Lymph node section stained with H&E, from a whole-slide image of a breast-cancer sentinel node. Magnification about 5×, about 1 mm across the frame.
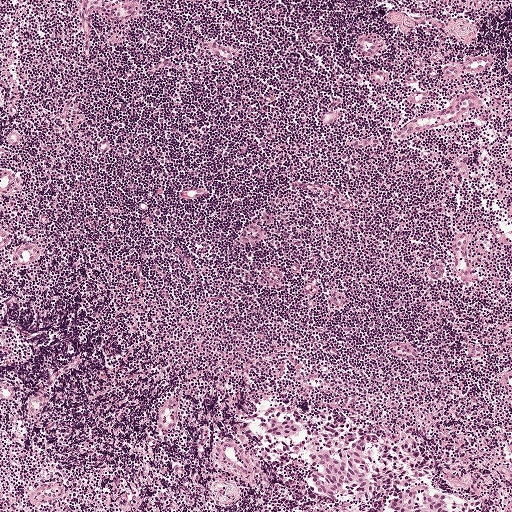
One metastatic tumour region; its boundary, reduced to 18 corners and listed clockwise: (270, 404), (303, 405), (323, 418), (402, 437), (429, 457), (432, 470), (427, 479), (478, 511), (393, 511), (393, 506), (381, 511), (353, 496), (337, 502), (326, 498), (313, 488), (308, 460), (268, 445), (257, 420).
Tumour covers about 5% of the frame.